H&E-stained section of a sentinel lymph node (breast cancer), from a whole-slide image, viewed at about 20×: the field is about 0.23 mm across.
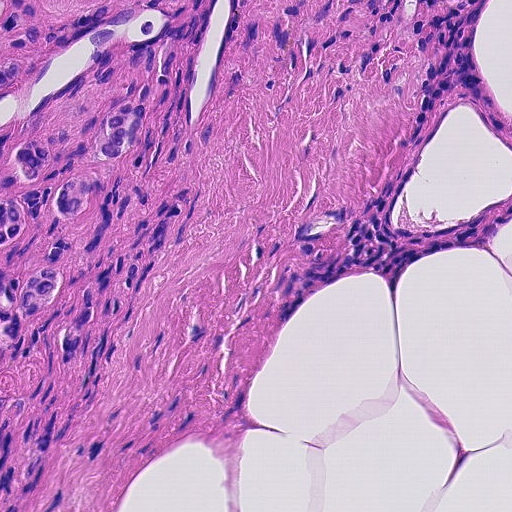
Question: Which parts of this field are metastatic tumour?
Answer: Tumour region outline (a closed clockwise path, crop pixels): (0, 0), (227, 0), (159, 244), (34, 511), (0, 511).
About 30% of this field is tumour.